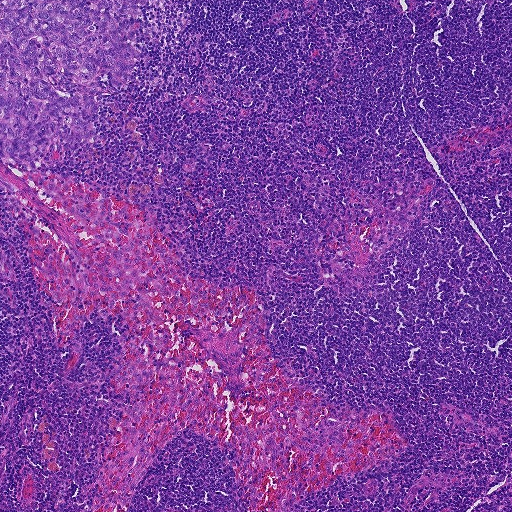
Lymph node section stained with H&E, from a whole-slide image of a breast-cancer sentinel node. Magnification about 5×, about 0.93 mm across the frame.
Two metastatic tumour regions, each outlined as a closed clockwise path in crop pixels (x, y), largest first: region 1: (0, 0), (147, 0), (138, 6), (143, 17), (118, 24), (134, 32), (135, 43), (147, 55), (134, 63), (128, 87), (112, 86), (107, 72), (84, 93), (102, 102), (97, 114), (90, 117), (97, 140), (53, 152), (52, 163), (41, 167), (4, 163); region 2: (0, 177), (9, 186), (9, 192), (4, 192), (0, 190).
About 5% of the image area is annotated as tumour.